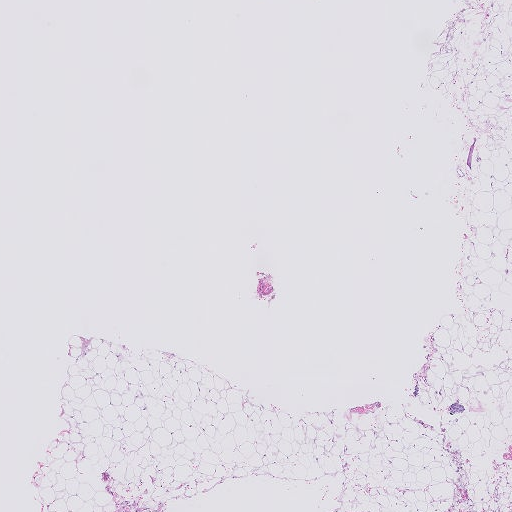
H&E-stained section of a sentinel lymph node (breast cancer), from a whole-slide image, viewed at about 2.5×: the field is about 2.0 mm across.
Two metastatic tumour regions, each outlined as a closed clockwise path in crop pixels (x, y), largest first: region 1: (458, 399), (464, 404), (468, 412), (451, 414), (445, 410), (451, 400); region 2: (415, 380), (421, 382), (418, 398), (410, 396).
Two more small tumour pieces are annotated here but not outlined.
The annotated tumour makes up under 5% of the crop.